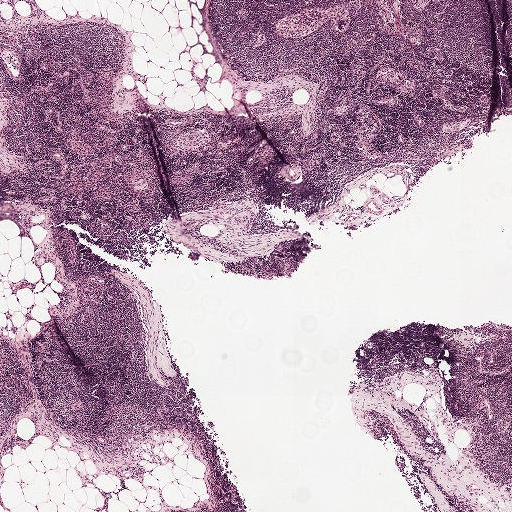
A 2.0-mm field of an H&E-stained sentinel lymph node from a breast-cancer patient (whole-slide image), shown at about 2.5×.